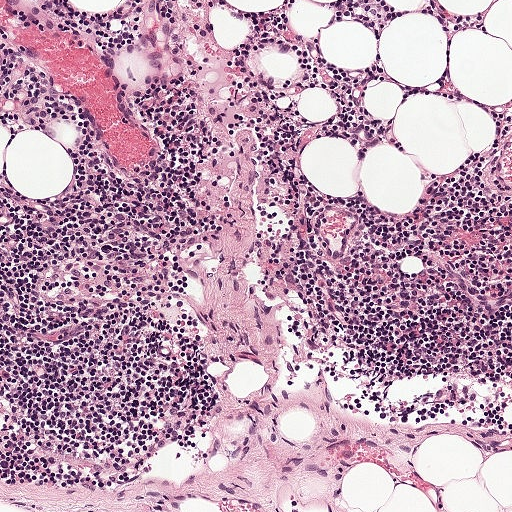
H&E-stained section of a sentinel lymph node (breast cancer), from a whole-slide image, viewed at about 10×: the field is about 0.5 mm across.
Question: Does this lymph node field contain metastatic tumour?
Answer: No. No metastatic tumour is outlined in this field.